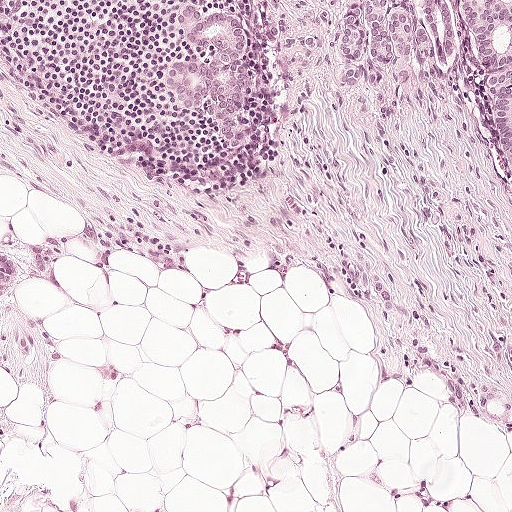
A 0.5-mm field of an H&E-stained sentinel lymph node from a breast-cancer patient (whole-slide image), shown at about 10×.
Two metastatic tumour regions, each outlined as a closed clockwise path in crop pixels (x, y), largest first: region 1: (511, 0), (511, 187), (496, 168), (484, 122), (484, 100), (465, 58), (432, 78), (384, 78), (373, 88), (360, 88), (334, 67), (334, 19), (326, 1); region 2: (182, 0), (192, 0), (213, 13), (232, 13), (263, 28), (268, 28), (272, 2), (281, 0), (280, 24), (252, 61), (253, 86), (259, 102), (258, 138), (247, 153), (239, 153), (214, 135), (205, 120), (170, 102), (161, 70), (168, 52), (197, 49), (175, 20).
Tumour covers about 10% of the frame.